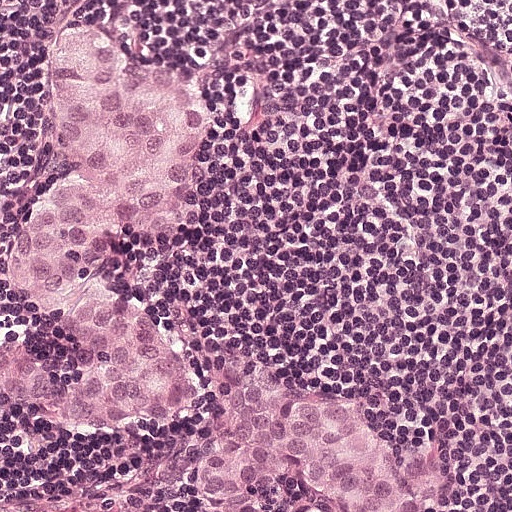
A 0.25-mm field of an H&E-stained sentinel lymph node from a breast-cancer patient (whole-slide image), shown at about 20×.
Two metastatic tumour regions, each outlined as a closed clockwise path in crop pixels (x, y), largest first: region 1: (66, 24), (175, 56), (204, 96), (190, 239), (181, 248), (129, 244), (108, 254), (110, 274), (181, 324), (192, 344), (184, 411), (138, 432), (70, 426), (0, 397), (0, 335), (12, 330), (29, 337), (42, 368), (84, 374), (58, 320), (3, 292), (20, 192), (50, 148), (46, 39); region 2: (255, 366), (360, 376), (372, 424), (444, 457), (444, 492), (414, 511), (294, 511), (290, 506), (240, 511), (198, 500), (192, 470), (230, 376).
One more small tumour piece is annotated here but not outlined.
About 35% of the image area is annotated as tumour.